Lymph node section stained with H&E, from a whole-slide image of a breast-cancer sentinel node. Magnification about 10×, about 0.5 mm across the frame.
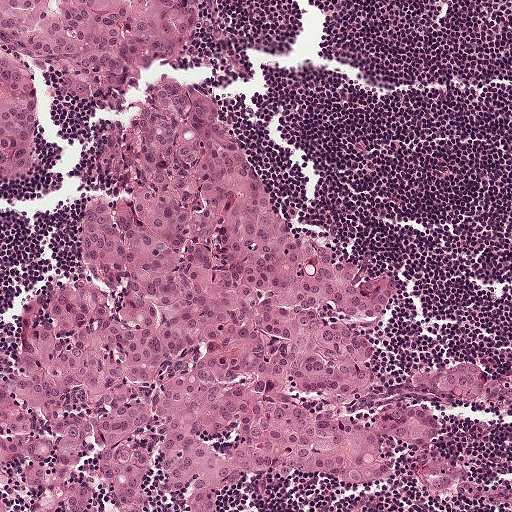
This field holds annotated metastatic tumour.
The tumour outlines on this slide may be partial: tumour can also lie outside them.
Outlines of three tumour regions, largest first (closed clockwise paths, crop pixels): region 1: (199, 77), (297, 218), (400, 270), (346, 411), (418, 396), (446, 438), (379, 475), (260, 465), (213, 511), (179, 511), (157, 457), (145, 511), (32, 511), (13, 466), (13, 511), (0, 349), (129, 179), (149, 80); region 2: (0, 0), (198, 0), (192, 20), (180, 29), (129, 35), (100, 100), (64, 86), (22, 50), (43, 86), (46, 132), (27, 164), (1, 175); region 3: (470, 362), (488, 369), (491, 375), (487, 396), (479, 402), (471, 403), (456, 397), (430, 394), (413, 387), (413, 376), (416, 374), (452, 371).
The annotated tumour makes up about 50% of the crop.